Question: 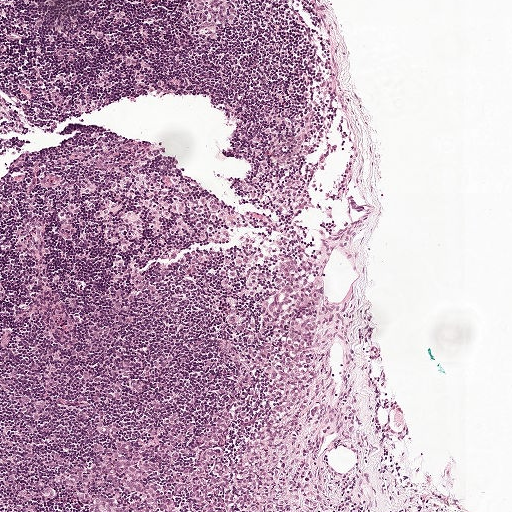
This is a crop of a whole-slide image: an H&E-stained breast-cancer sentinel lymph node section at roughly 5× magnification (the crop spans about 1 mm).
Roughly what share of this field is metastatic tumour?

Choices:
 (A) about 25% to 45%
 (B) about 10% to 20%
 (C) about 5% or less
 (D) none: no tumour is outlined
 (E) about 50% or more

Answer: (B) about 10% to 20%
About 10% of the field is tumour.
The outlined metastatic tumour's edge, as a closed clockwise path of 15 points: (290, 252), (325, 268), (334, 287), (318, 366), (258, 486), (272, 511), (74, 511), (64, 473), (90, 443), (134, 434), (178, 414), (211, 421), (245, 399), (268, 353), (277, 270).